Lymph node section stained with H&E, from a whole-slide image of a breast-cancer sentinel node. Magnification about 10×, about 0.5 mm across the frame.
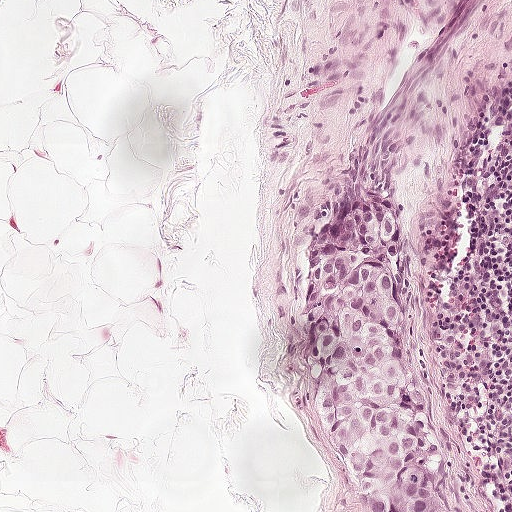
Tumour region outline (a closed clockwise path, crop pixels): (347, 197), (402, 205), (395, 227), (417, 262), (413, 322), (424, 346), (424, 416), (464, 511), (366, 511), (320, 449), (307, 293), (318, 234).
About 10% of this field is tumour.